Question: 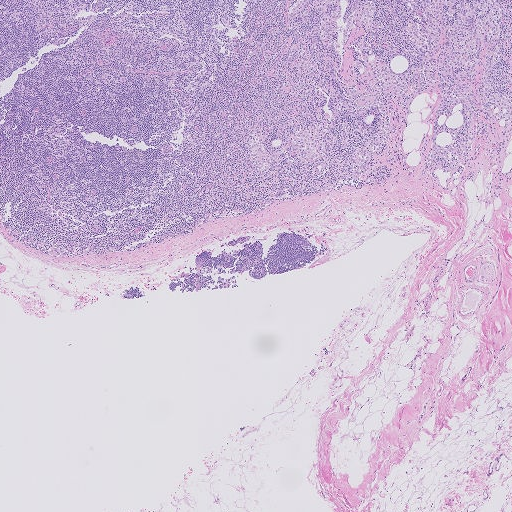
This is a crop of a whole-slide image: an H&E-stained breast-cancer sentinel lymph node section at roughly 2.5× magnification (the crop spans about 2.0 mm).
About how much of this crop is taken up by metastatic carcinoma?

Choices:
 (A) about 10% to 20%
 (B) about 50% or more
 (C) about 5% or less
 (D) about 25% to 45%
 (E) none: no tumour is outlined

Answer: (C) about 5% or less
Under 5% of the field is tumour.
Outlines of two tumour regions, largest first (closed clockwise paths, crop pixels): region 1: (254, 234), (254, 238), (238, 247), (225, 248), (218, 246), (222, 241), (239, 235); region 2: (228, 277), (237, 278), (237, 283), (233, 284), (226, 290), (214, 290), (205, 289), (208, 285), (211, 285).